A 0.51-mm field of an H&E-stained sentinel lymph node from a breast-cancer patient (whole-slide image), shown at about 10×.
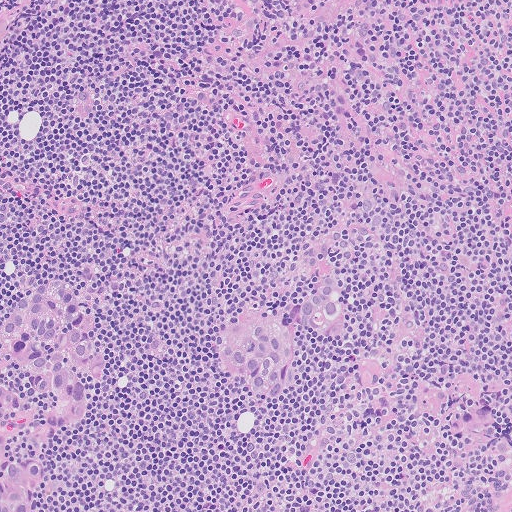
Four metastatic tumour regions, each outlined as a closed clockwise path in crop pixels (x, y), largest first: region 1: (65, 279), (87, 306), (92, 332), (104, 356), (99, 382), (86, 386), (84, 414), (77, 425), (40, 450), (14, 442), (13, 454), (40, 466), (34, 511), (0, 511), (0, 319), (40, 280); region 2: (279, 304), (292, 331), (294, 344), (292, 370), (285, 397), (272, 401), (258, 399), (240, 379), (228, 376), (218, 367), (214, 354), (226, 327), (236, 315); region 3: (338, 269), (349, 295), (351, 311), (350, 328), (344, 341), (330, 344), (317, 341), (306, 334), (298, 321), (305, 292), (314, 280), (324, 271); region 4: (489, 402), (494, 426), (457, 441), (446, 434), (452, 421), (462, 410), (474, 404).
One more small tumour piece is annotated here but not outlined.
The annotated tumour makes up about 10% of the crop.